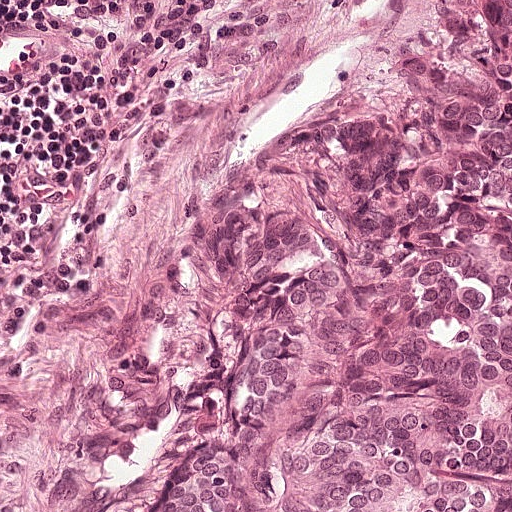
This is a crop of a whole-slide image: an H&E-stained breast-cancer sentinel lymph node section at roughly 20× magnification (the crop spans about 0.25 mm).
Metastatic tumour outline, simplified to 10 points and listed clockwise in crop pixels (x, y): (511, 0), (511, 511), (120, 511), (145, 475), (145, 455), (161, 446), (190, 343), (245, 246), (420, 41), (438, 2).
Tumour covers about 50% of the frame.